Image:
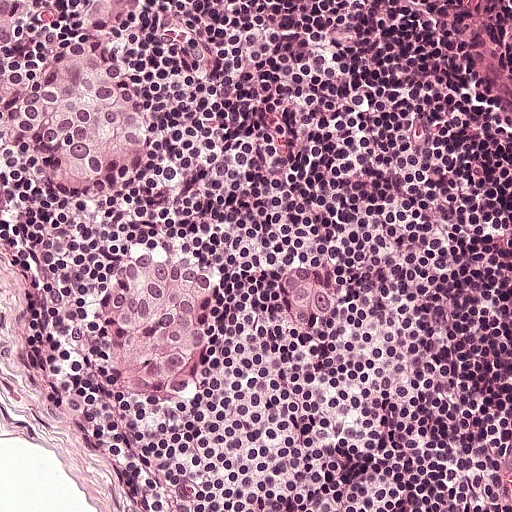
A 0.25-mm field of an H&E-stained sentinel lymph node from a breast-cancer patient (whole-slide image), shown at about 20×.
Question:
Is there metastatic carcinoma in this field?
Answer:
Yes.
Three metastatic tumour regions, each outlined as a closed clockwise path in crop pixels (x, y), largest first: region 1: (0, 0), (22, 0), (30, 4), (34, 22), (7, 49), (4, 64), (28, 72), (87, 45), (102, 48), (124, 84), (154, 106), (165, 160), (146, 183), (126, 191), (72, 194), (53, 182), (22, 145), (2, 134); region 2: (126, 246), (184, 246), (224, 266), (226, 302), (218, 348), (206, 392), (191, 410), (124, 407), (99, 390), (103, 277), (110, 258); region 3: (291, 266), (338, 276), (350, 282), (352, 286), (352, 308), (348, 323), (318, 341), (306, 341), (290, 334), (275, 314), (272, 292), (278, 273).
Tumour covers about 15% of the frame.